A 0.93-mm field of an H&E-stained sentinel lymph node from a breast-cancer patient (whole-slide image), shown at about 5×.
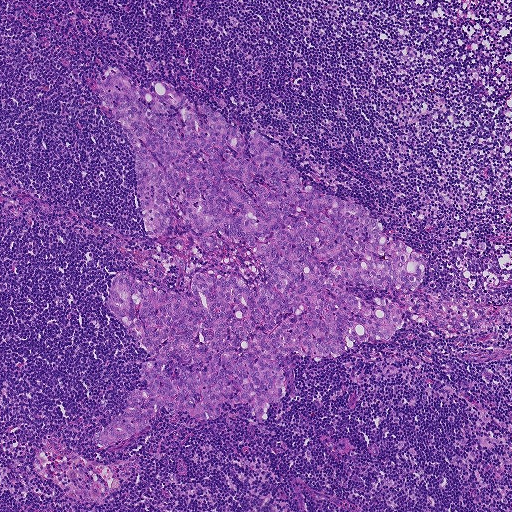
Question: Describe where the metastatic carcinoma lies in this crop.
Answer: Metastatic tumour outline, simplified to 21 points and listed clockwise in crop pixels (x, y): (103, 69), (167, 82), (248, 146), (260, 134), (426, 270), (391, 339), (296, 361), (268, 419), (246, 403), (212, 421), (163, 407), (103, 447), (92, 436), (145, 388), (152, 359), (109, 314), (108, 284), (124, 270), (181, 289), (172, 251), (145, 234).
About 25% of the image area is annotated as tumour.